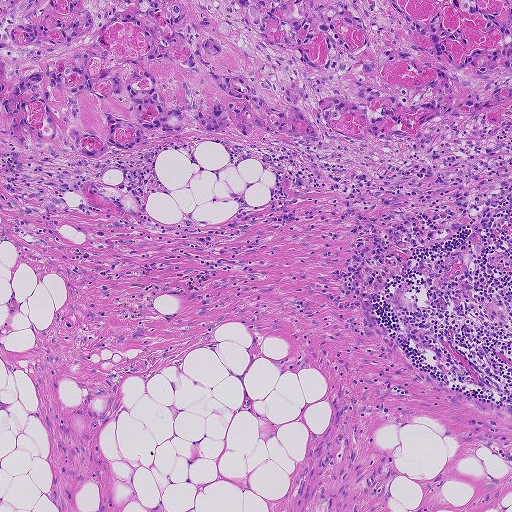
This is a crop of a whole-slide image: an H&E-stained breast-cancer sentinel lymph node section at roughly 5× magnification (the crop spans about 0.93 mm).
The outlined metastatic tumour's edge, as a closed clockwise path of 10 points: (0, 0), (511, 0), (511, 101), (443, 114), (417, 136), (145, 130), (133, 150), (88, 157), (17, 145), (2, 122).
About 25% of this field is tumour.